This is a crop of a whole-slide image: an H&E-stained breast-cancer sentinel lymph node section at roughly 10× magnification (the crop spans about 0.5 mm).
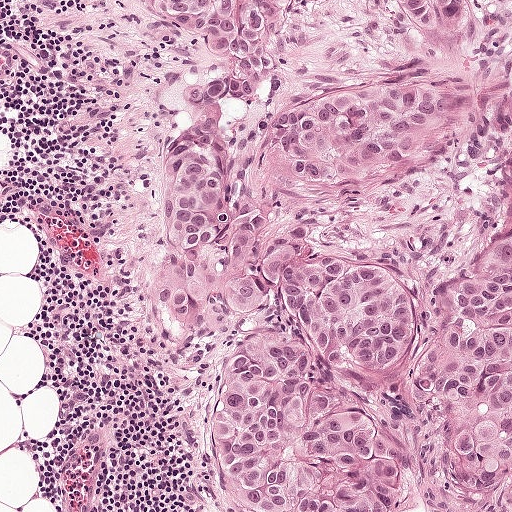
Tumour region outline (a closed clockwise path, crop pixels): (89, 0), (511, 0), (511, 511), (229, 511), (197, 445), (200, 364), (151, 292), (157, 192), (182, 134), (174, 89).
Tumour covers about 65% of the frame.